Question: 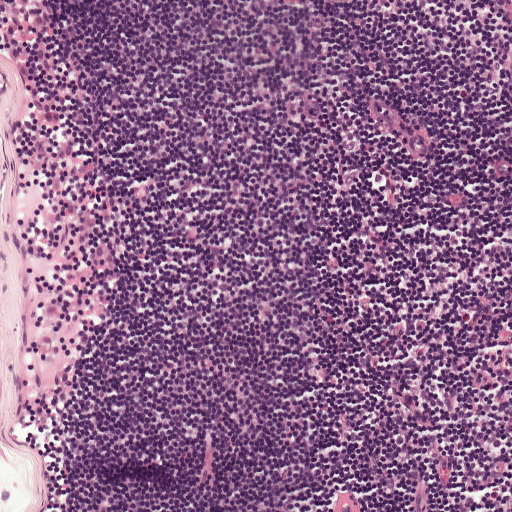
About what magnification does this crop show?

Choices:
 (A) about 40×
 (B) about 20×
 (C) about 10×
 (D) about 5×
 (E) about 2.5×

Answer: (C) about 10×
A 0.5-mm field of an H&E-stained sentinel lymph node from a breast-cancer patient (whole-slide image), shown at about 10×.